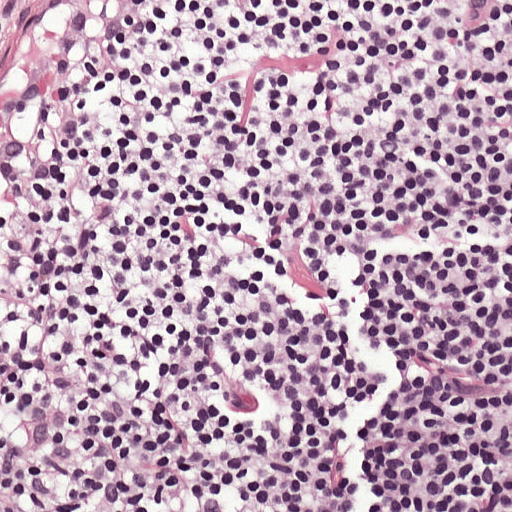
H&E-stained section of a sentinel lymph node (breast cancer), from a whole-slide image, viewed at about 20×: the field is about 0.25 mm across.